Lymph node section stained with H&E, from a whole-slide image of a breast-cancer sentinel node. Magnification about 10×, about 0.5 mm across the frame.
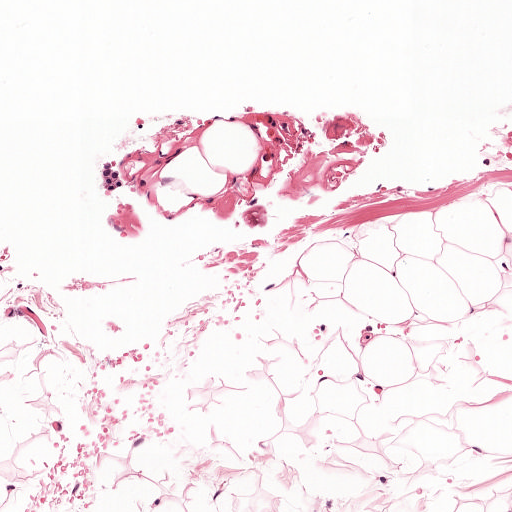
Question: Show where the tumour is in this image.
Answer: The outlined metastatic tumour's edge, as a closed clockwise path of 7 points: (108, 161), (117, 166), (125, 186), (117, 198), (109, 198), (99, 188), (102, 166).
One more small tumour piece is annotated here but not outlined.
Tumour covers under 5% of the frame.